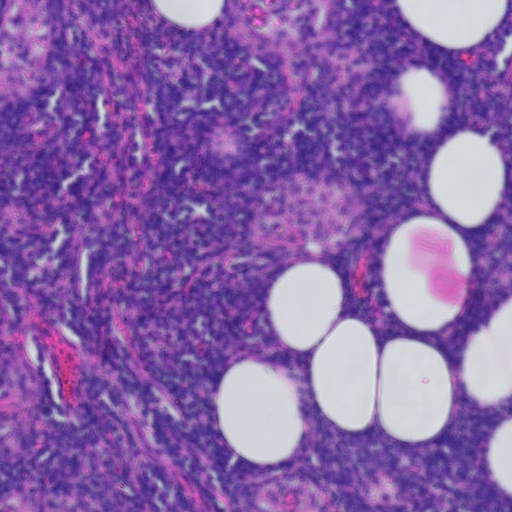
A 0.46-mm field of an H&E-stained sentinel lymph node from a breast-cancer patient (whole-slide image), shown at about 10×.